Question: 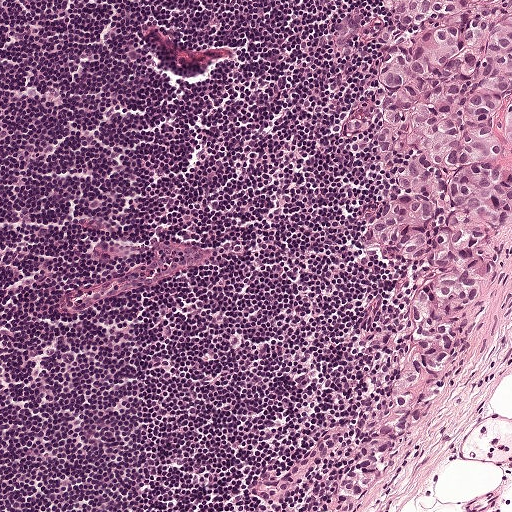
H&E-stained section of a sentinel lymph node (breast cancer), from a whole-slide image, viewed at about 10×: the field is about 0.5 mm across.
About how much of this crop is taken up by metastatic carcinoma?

Choices:
 (A) about 25% to 45%
 (B) about 10% to 20%
 (C) about 5% or less
 (D) none: no tumour is outlined
 (E) about 50% or more

Answer: (B) about 10% to 20%
About 20% of the field is tumour.
Tumour region outline (a closed clockwise path, crop pixels): (390, 0), (511, 0), (511, 214), (482, 272), (470, 338), (425, 432), (394, 460), (371, 501), (361, 511), (327, 511), (403, 355), (422, 282), (375, 242), (370, 216), (384, 163), (370, 139), (345, 125), (347, 115), (379, 86), (372, 70).